Question: 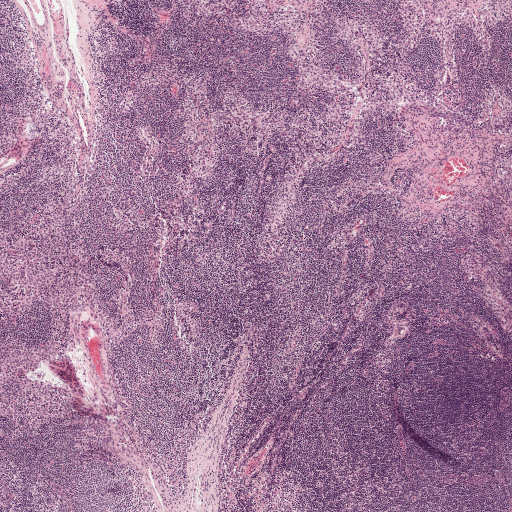
Which magnification is this H&E lymph node field most likely shown at?

Choices:
 (A) about 40×
 (B) about 10×
 (C) about 2.5×
 (D) about 20×
 (E) about 5×

Answer: (C) about 2.5×
Lymph node section stained with H&E, from a whole-slide image of a breast-cancer sentinel node. Magnification about 2.5×, about 2.0 mm across the frame.